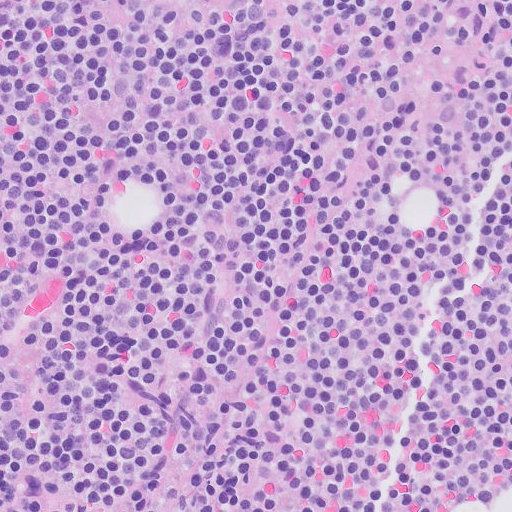
This is a crop of a whole-slide image: an H&E-stained breast-cancer sentinel lymph node section at roughly 20× magnification (the crop spans about 0.26 mm).